A 0.25-mm field of an H&E-stained sentinel lymph node from a breast-cancer patient (whole-slide image), shown at about 20×.
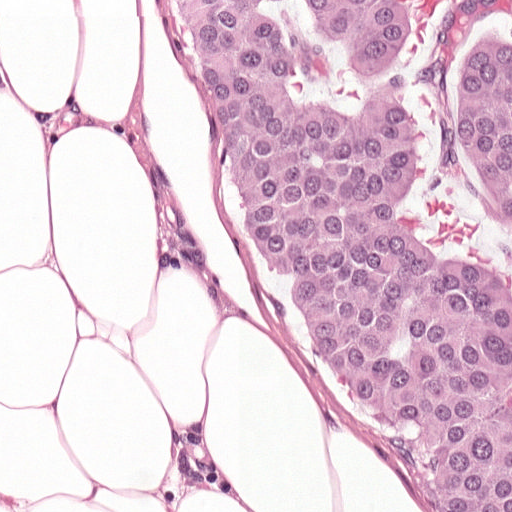
The outlined metastatic tumour's edge, as a closed clockwise path of 7 points: (172, 0), (511, 0), (511, 511), (424, 511), (380, 435), (298, 338), (236, 218).
About 45% of the image area is annotated as tumour.